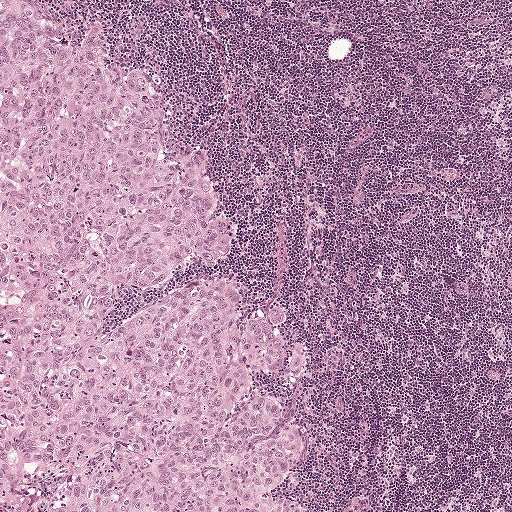
Lymph node section stained with H&E, from a whole-slide image of a breast-cancer sentinel node. Magnification about 5×, about 1 mm across the frame.
Metastatic tumour outline, simplified to 24 points and listed clockwise in crop pixels (x, y): (0, 0), (31, 2), (76, 47), (98, 20), (108, 64), (152, 79), (164, 148), (203, 155), (230, 251), (124, 290), (104, 334), (214, 278), (240, 288), (238, 330), (280, 310), (280, 360), (294, 345), (303, 374), (257, 373), (249, 392), (300, 441), (268, 494), (304, 511), (0, 511).
The annotated tumour makes up about 40% of the crop.